Lymph node section stained with H&E, from a whole-slide image of a breast-cancer sentinel node. Magnification about 20×, about 0.23 mm across the frame.
Image:
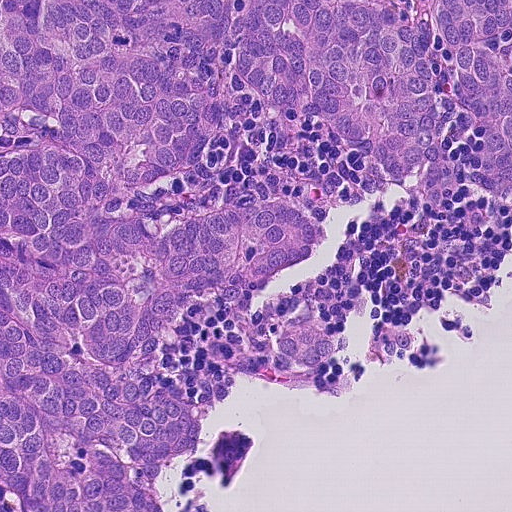
Question:
Describe where the metastatic carcinoma lies in this crop.
Answer:
The outlined metastatic tumour's edge, as a closed clockwise path of 20 points: (0, 0), (511, 0), (511, 204), (464, 176), (420, 212), (406, 180), (370, 180), (250, 93), (156, 204), (300, 202), (328, 227), (255, 308), (289, 293), (342, 342), (419, 334), (400, 364), (238, 374), (152, 490), (167, 511), (5, 511).
About 65% of the image area is annotated as tumour.